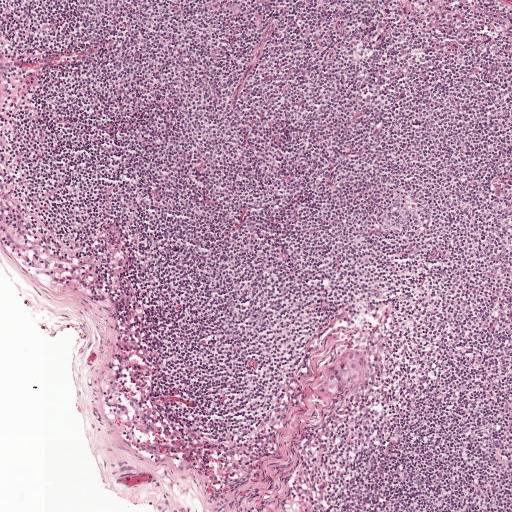
This is a crop of a whole-slide image: an H&E-stained breast-cancer sentinel lymph node section at roughly 5× magnification (the crop spans about 1 mm).
Question: Which parts of this field are metastatic tumour? Answer with the outline of each region, in pixels.
Answer: One metastatic tumour region; its boundary, reduced to 9 corners and listed clockwise: (356, 349), (363, 352), (365, 363), (365, 376), (356, 386), (337, 396), (327, 396), (316, 388), (329, 365).
The annotated tumour makes up under 5% of the crop.